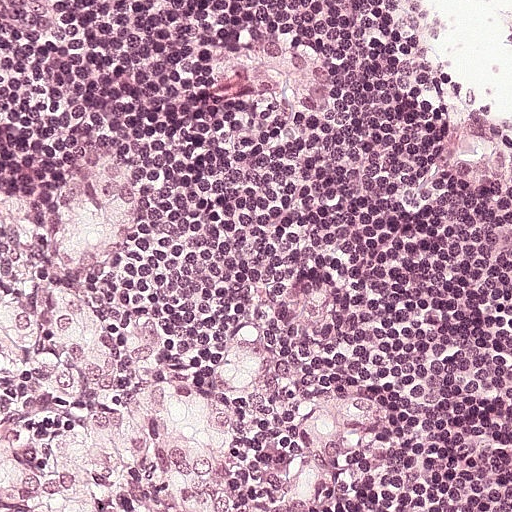
H&E-stained section of a sentinel lymph node (breast cancer), from a whole-slide image, viewed at about 20×: the field is about 0.25 mm across.
The outlined metastatic tumour's edge, as a closed clockwise path of 19 points: (82, 157), (151, 157), (162, 168), (162, 223), (112, 298), (122, 316), (176, 323), (180, 364), (212, 380), (258, 326), (310, 387), (355, 405), (344, 450), (303, 510), (0, 511), (0, 266), (35, 257), (44, 189), (58, 171).
Tumour covers about 30% of the frame.